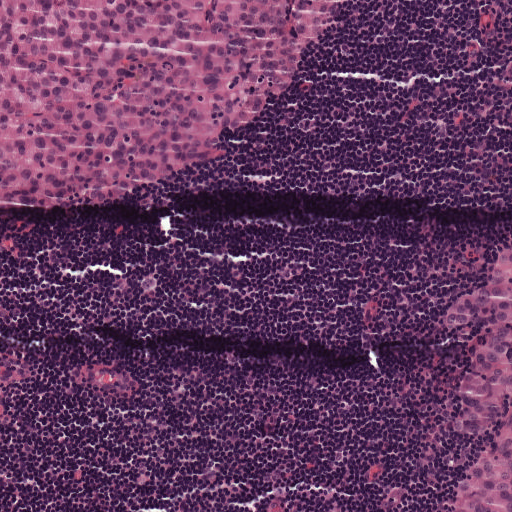
This is a crop of a whole-slide image: an H&E-stained breast-cancer sentinel lymph node section at roughly 10× magnification (the crop spans about 0.5 mm).
Two metastatic tumour regions, each outlined as a closed clockwise path in crop pixels (x, y), largest first: region 1: (0, 0), (350, 0), (324, 68), (172, 194), (97, 216), (0, 216); region 2: (511, 237), (511, 511), (436, 511), (428, 350), (445, 312).
About 30% of the image area is annotated as tumour.